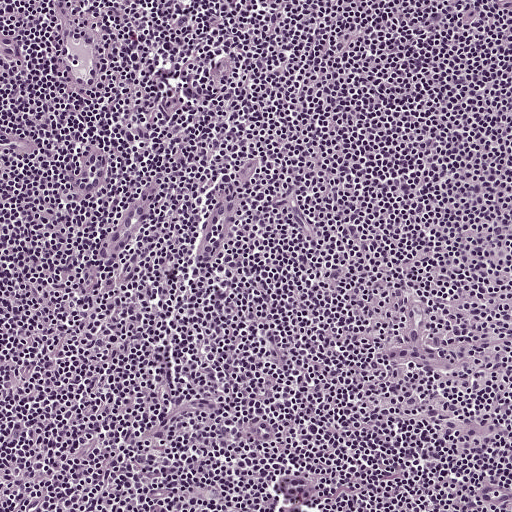
This is a crop of a whole-slide image: an H&E-stained breast-cancer sentinel lymph node section at roughly 10× magnification (the crop spans about 0.5 mm).